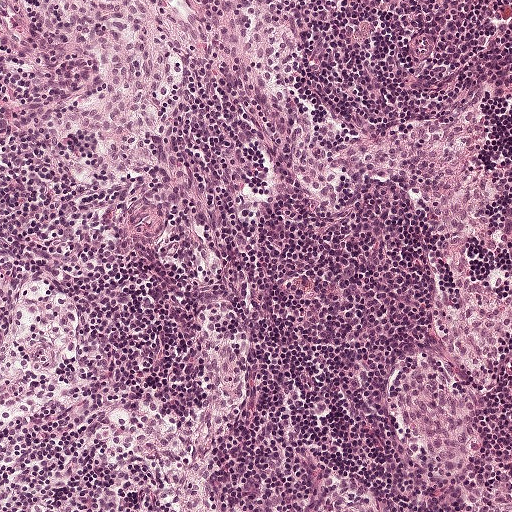
A 0.5-mm field of an H&E-stained sentinel lymph node from a breast-cancer patient (whole-slide image), shown at about 10×.
Question: Is any metastatic breast cancer visible in this crop?
Answer: No: no metastatic tumour is outlined anywhere in this field.